Lymph node section stained with H&E, from a whole-slide image of a breast-cancer sentinel node. Magnification about 2.5×, about 2.0 mm across the frame.
Image:
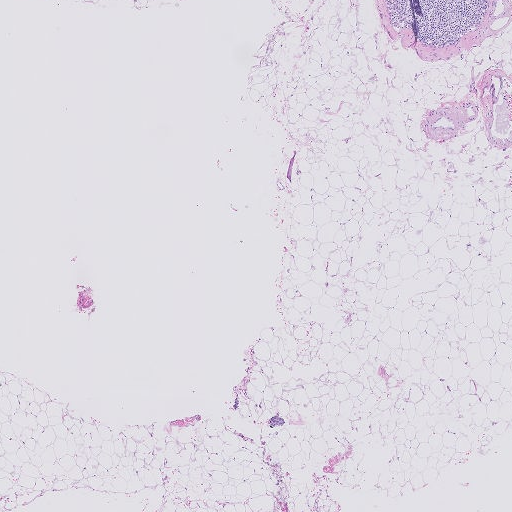
Question:
Outline the metastatic carcinoma in this image, as closed paths of (x, y) pixel coordinates.
Answer:
Two metastatic tumour regions, each outlined as a closed clockwise path in crop pixels (x, y), largest first: region 1: (278, 412), (284, 417), (288, 425), (271, 427), (265, 423), (271, 413); region 2: (235, 393), (241, 395), (238, 411), (230, 409).
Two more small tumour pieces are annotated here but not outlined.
Tumour covers under 5% of the frame.